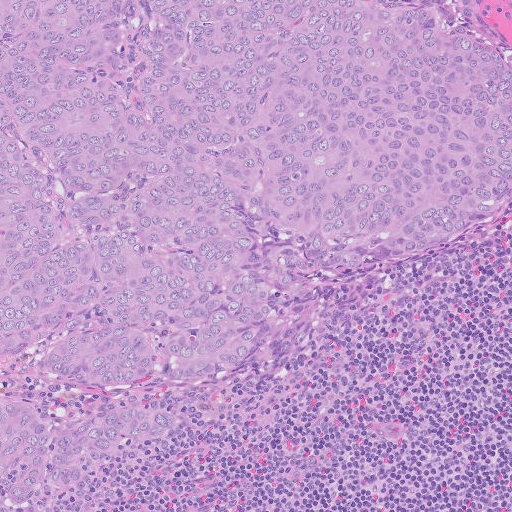
H&E-stained section of a sentinel lymph node (breast cancer), from a whole-slide image, viewed at about 10×: the field is about 0.51 mm across.
Tumour region outline (a closed clockwise path, crop pixels): (0, 0), (483, 0), (476, 30), (511, 56), (511, 212), (281, 296), (269, 330), (222, 375), (68, 393), (51, 406), (66, 420), (153, 406), (174, 410), (176, 431), (117, 454), (55, 511), (0, 511).
About 70% of this field is tumour.